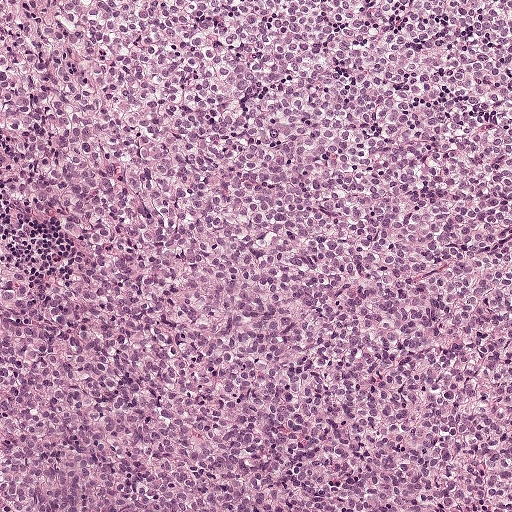
This is a crop of a whole-slide image: an H&E-stained breast-cancer sentinel lymph node section at roughly 10× magnification (the crop spans about 0.5 mm).
Metastatic tumour is annotated in this field.
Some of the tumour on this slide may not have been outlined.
Metastatic tumour covers the whole field.
Over 95% of the image area is annotated as tumour.